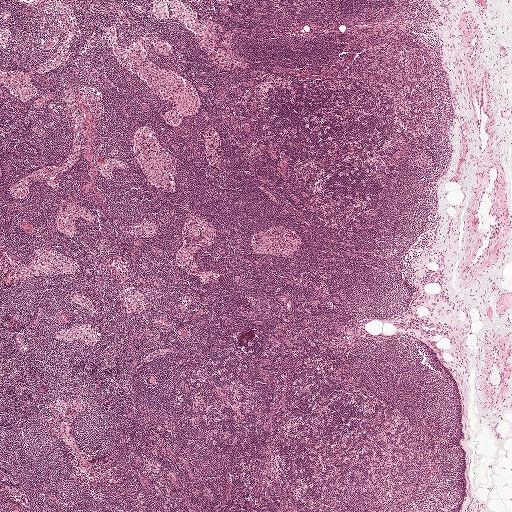
A 2.0-mm field of an H&E-stained sentinel lymph node from a breast-cancer patient (whole-slide image), shown at about 2.5×.
Question: Is any metastatic breast cancer visible in this crop?
Answer: No: no metastatic tumour is outlined anywhere in this field.